Image:
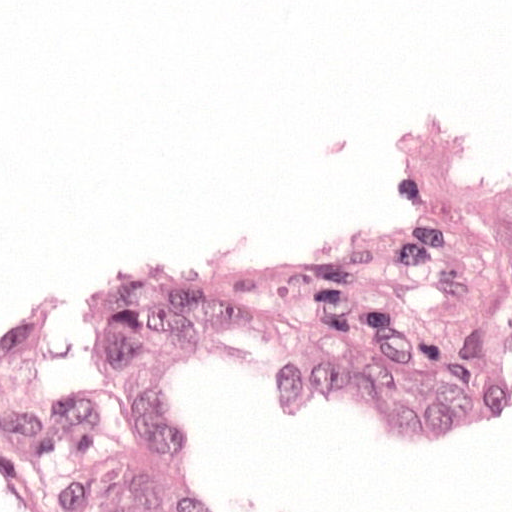
Lymph node section stained with H&E, from a whole-slide image of a breast-cancer sentinel node. Magnification about 40×, about 0.12 mm across the frame.
Question:
Which parts of this field are metastatic tumour?
Answer:
The outlined metastatic tumour's edge, as a closed clockwise path of 11 points: (360, 80), (511, 89), (511, 448), (487, 475), (248, 393), (283, 511), (16, 511), (0, 469), (0, 322), (152, 238), (238, 157).
The annotated tumour makes up about 60% of the crop.